Question: 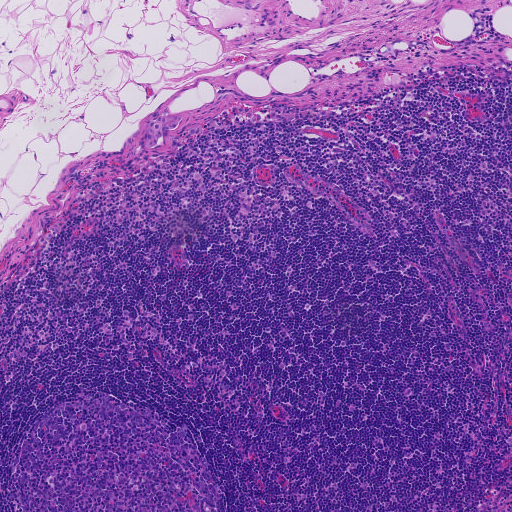
A 0.93-mm field of an H&E-stained sentinel lymph node from a breast-cancer patient (whole-slide image), shown at about 5×.
What fraction of the image area is metastatic tumour?

Choices:
 (A) about 5% or less
 (B) about 50% or more
 (C) none: no tumour is outlined
 (D) about 10% to 20%
 (E) about 25% to 45%

Answer: (A) about 5% or less
Under 5% of the field is tumour.
Tumour region outline (a closed clockwise path, crop pixels): (171, 114), (184, 116), (177, 128), (165, 133), (156, 145), (144, 149), (139, 149), (137, 141), (143, 128), (144, 122).